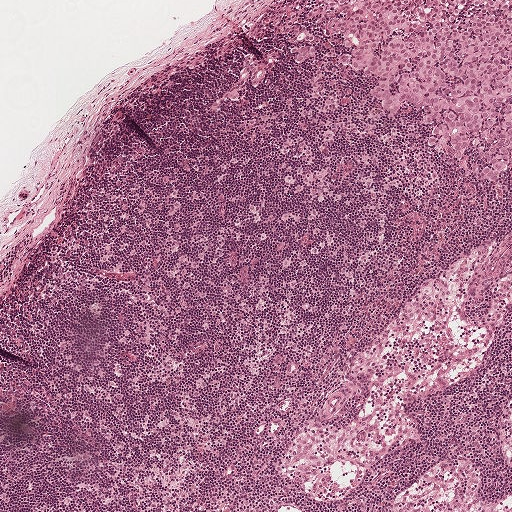
H&E-stained section of a sentinel lymph node (breast cancer), from a whole-slide image, viewed at about 5×: the field is about 1 mm across.
The outlined metastatic tumour's edge, as a closed clockwise path of 17 points: (291, 0), (511, 0), (511, 162), (504, 179), (482, 178), (472, 154), (456, 164), (448, 154), (429, 152), (414, 121), (377, 107), (367, 77), (338, 60), (336, 46), (292, 64), (287, 36), (277, 30).
About 10% of the image area is annotated as tumour.